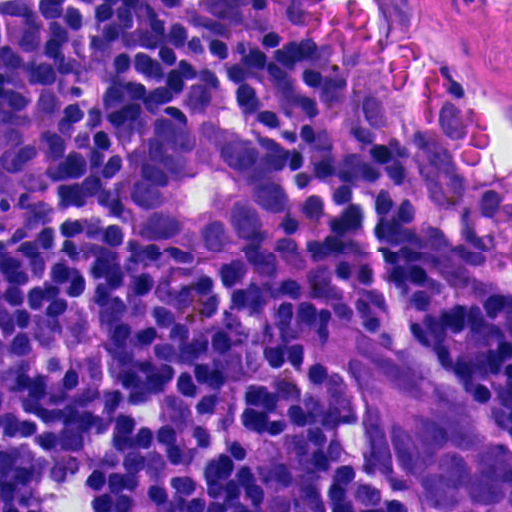
This is a crop of a whole-slide image: an H&E-stained breast-cancer sentinel lymph node section at roughly 40× magnification (the crop spans about 0.12 mm).
Two metastatic tumour regions, each outlined as a closed clockwise path in crop pixels (x, y), largest first: region 1: (357, 328), (464, 382), (511, 446), (511, 506), (506, 511), (426, 511), (402, 494), (376, 464), (356, 423), (352, 385), (332, 340); region 2: (150, 114), (228, 124), (266, 142), (286, 178), (280, 216), (258, 250), (217, 253), (171, 239), (136, 219), (126, 182).
The annotated tumour makes up about 15% of the crop.